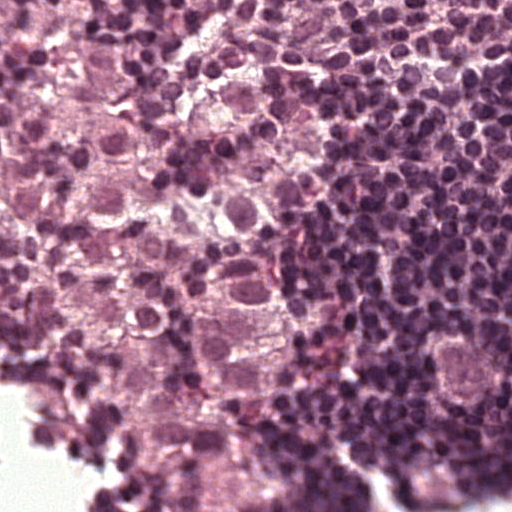
H&E-stained section of a sentinel lymph node (breast cancer), from a whole-slide image, viewed at about 40×: the field is about 0.12 mm across.
This field holds annotated metastatic tumour.
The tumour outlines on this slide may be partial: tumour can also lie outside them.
Tumour region outline (a closed clockwise path, crop pixels): (187, 62), (234, 70), (278, 114), (255, 181), (275, 376), (246, 451), (198, 505), (168, 496), (141, 467), (80, 351), (10, 257), (0, 172), (17, 138), (142, 95).
About 30% of the image area is annotated as tumour.